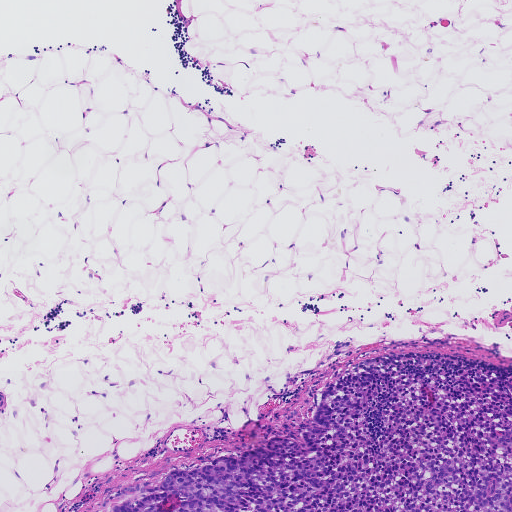
A 0.93-mm field of an H&E-stained sentinel lymph node from a breast-cancer patient (whole-slide image), shown at about 5×.
Metastatic tumour outline, simplified to 20 points and listed clockwise in crop pixels (x, y): (466, 368), (508, 380), (511, 511), (110, 511), (125, 486), (155, 484), (171, 470), (239, 456), (288, 435), (312, 419), (324, 387), (350, 373), (383, 376), (367, 412), (376, 440), (396, 377), (426, 374), (455, 395), (461, 391), (455, 377).
About 15% of this field is tumour.